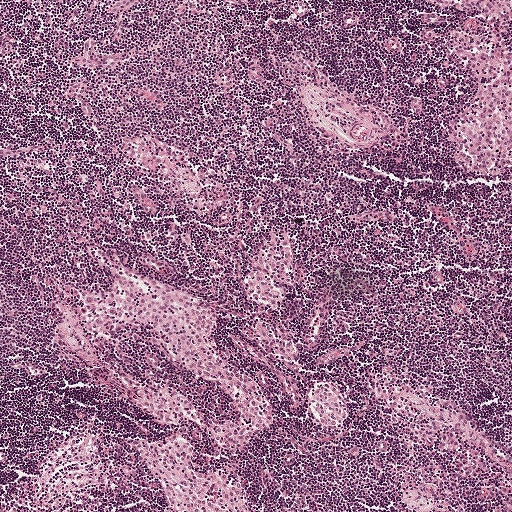
A 1-mm field of an H&E-stained sentinel lymph node from a breast-cancer patient (whole-slide image), shown at about 5×.